Image:
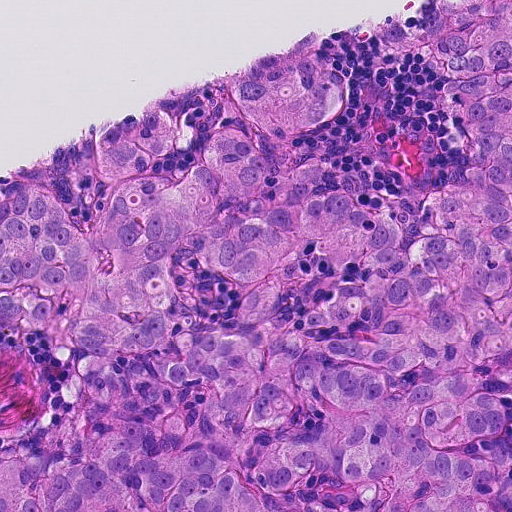
This is a crop of a whole-slide image: an H&E-stained breast-cancer sentinel lymph node section at roughly 20× magnification (the crop spans about 0.23 mm).
Question:
Is there metastatic carcinoma in this field?
Answer:
Yes.
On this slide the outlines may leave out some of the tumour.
The outlined metastatic tumour's edge, as a closed clockwise path of 24 points: (511, 0), (511, 511), (0, 511), (0, 182), (27, 176), (84, 230), (95, 122), (169, 107), (180, 144), (158, 177), (188, 172), (244, 125), (226, 90), (247, 58), (323, 53), (354, 82), (340, 118), (276, 162), (354, 182), (410, 233), (418, 188), (463, 155), (440, 70), (373, 34).
About 75% of the image area is annotated as tumour.